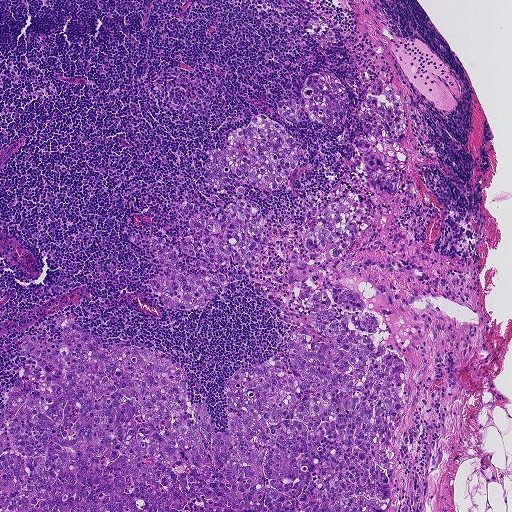
H&E-stained section of a sentinel lymph node (breast cancer), from a whole-slide image, viewed at about 5×: the field is about 0.93 mm across.
Outlines of four tumour regions, largest first (closed clockwise paths, crop pixels): region 1: (344, 198), (350, 242), (318, 271), (382, 317), (407, 368), (388, 511), (0, 511), (1, 407), (28, 364), (24, 338), (61, 338), (56, 316), (105, 350), (116, 342), (178, 364), (216, 433), (229, 427), (224, 383), (311, 312), (286, 280), (289, 259), (311, 258), (303, 238); region 2: (242, 197), (261, 215), (264, 238), (252, 272), (240, 270), (231, 278), (227, 289), (201, 311), (177, 310), (156, 300), (151, 289), (147, 279), (155, 271), (154, 259), (146, 251), (145, 239), (154, 232), (174, 244), (201, 231), (190, 228), (186, 218), (196, 211), (218, 218), (222, 207); region 3: (261, 113), (281, 125), (297, 142), (300, 158), (285, 185), (278, 189), (271, 192), (241, 183), (247, 190), (246, 194), (238, 194), (231, 182), (225, 186), (224, 193), (210, 188), (204, 183), (210, 152), (222, 147), (222, 144), (237, 127), (245, 127), (253, 114); region 4: (326, 71), (344, 84), (347, 91), (347, 107), (346, 122), (333, 127), (318, 124), (302, 110), (302, 118), (296, 122), (289, 121), (278, 111), (278, 104), (282, 98), (297, 100), (301, 106), (303, 97), (300, 90), (304, 85), (306, 78), (311, 72).
About 35% of the image area is annotated as tumour.